Question: 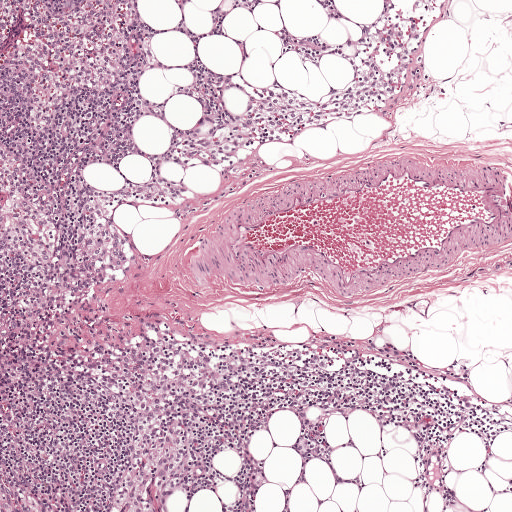
At roughly what magnification is this field shown?

Choices:
 (A) about 10×
 (B) about 2.5×
 (C) about 20×
 (D) about 5×
 (E) about 40×

Answer: (D) about 5×
Lymph node section stained with H&E, from a whole-slide image of a breast-cancer sentinel node. Magnification about 5×, about 1 mm across the frame.